Question: 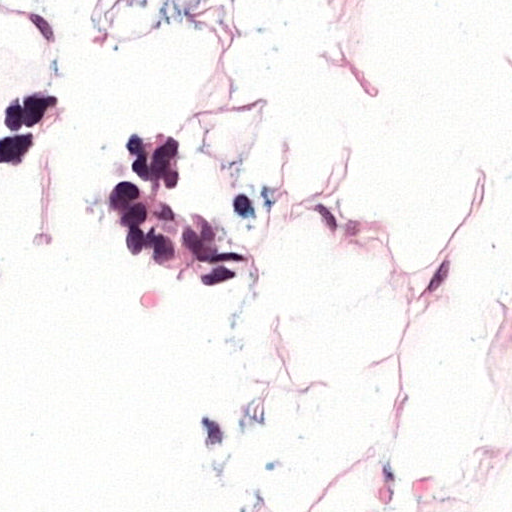
At roughly what magnification is this field shown?

Choices:
 (A) about 2.5×
 (B) about 40×
 (C) about 5×
 (D) about 20×
 (E) about 10×

Answer: (B) about 40×
A 0.12-mm field of an H&E-stained sentinel lymph node from a breast-cancer patient (whole-slide image), shown at about 40×.
Metastatic tumour outline, simplified to 7 points and listed clockwise in crop pixels (x, y): (173, 111), (225, 189), (256, 259), (194, 288), (104, 257), (101, 158), (145, 118).
Tumour covers about 5% of the frame.
Question: 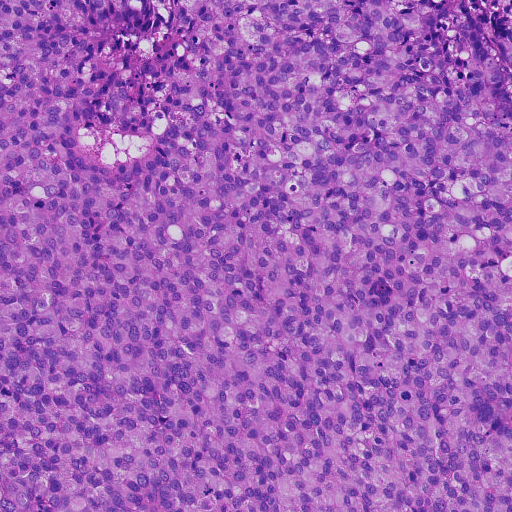
At roughly what magnification is this field shown?

Choices:
 (A) about 20×
 (B) about 40×
 (C) about 5×
 (D) about 10×
 (E) about 2.5×

Answer: (D) about 10×
Lymph node section stained with H&E, from a whole-slide image of a breast-cancer sentinel node. Magnification about 10×, about 0.46 mm across the frame.
Metastatic tumour covers the whole field.
Over 95% of this field is tumour.
Question: 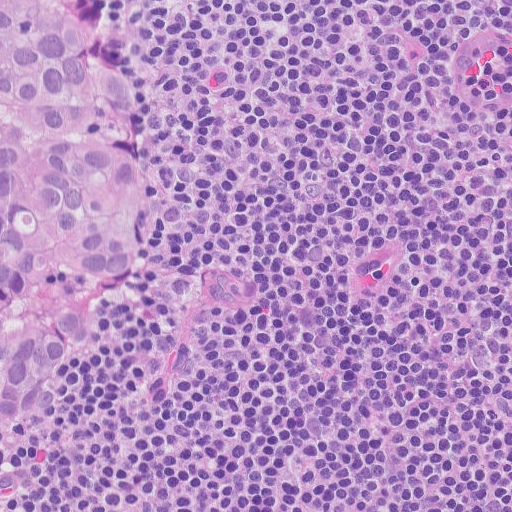
At roughly what magnification is this field shown?

Choices:
 (A) about 40×
 (B) about 20×
 (C) about 5×
 (D) about 10×
 (E) about 2.5×

Answer: (B) about 20×
A 0.26-mm field of an H&E-stained sentinel lymph node from a breast-cancer patient (whole-slide image), shown at about 20×.
Metastatic tumour outline, simplified to 7 points and listed clockwise in crop pixels (x, y): (0, 0), (95, 0), (136, 101), (140, 192), (117, 286), (36, 401), (0, 430).
About 20% of the image area is annotated as tumour.
Question: 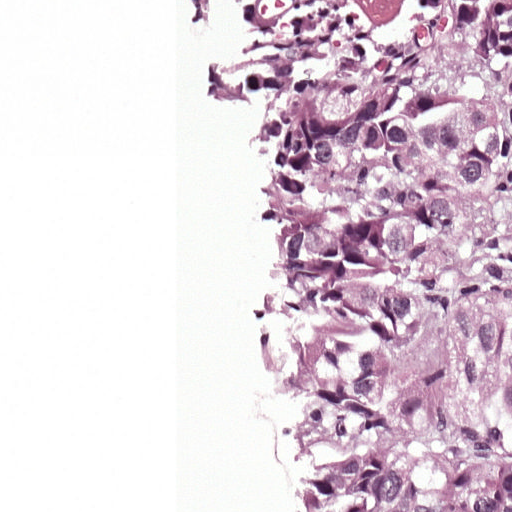
At roughly what magnification is this field shown?

Choices:
 (A) about 2.5×
 (B) about 10×
 (C) about 5×
 (D) about 20×
 (E) about 40×

Answer: (D) about 20×
A 0.25-mm field of an H&E-stained sentinel lymph node from a breast-cancer patient (whole-slide image), shown at about 20×.
Tumour region outline (a closed clockwise path, crop pixels): (338, 0), (511, 0), (511, 511), (301, 511), (260, 394), (250, 292), (275, 88).
The annotated tumour makes up about 45% of the crop.